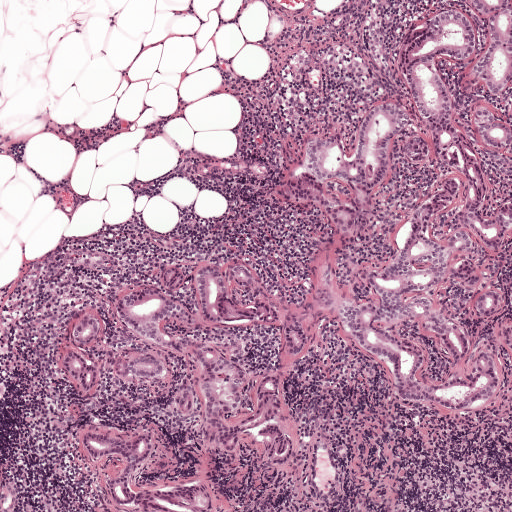
This is a crop of a whole-slide image: an H&E-stained breast-cancer sentinel lymph node section at roughly 5× magnification (the crop spans about 1 mm).
Metastatic tumour outline, simplified to 23 points and listed clockwise in crop pixels (x, y): (511, 0), (511, 375), (468, 412), (407, 404), (329, 323), (279, 393), (344, 467), (329, 507), (244, 437), (204, 458), (232, 511), (115, 511), (59, 385), (76, 329), (204, 255), (301, 304), (332, 238), (286, 191), (312, 138), (342, 133), (351, 159), (407, 85), (407, 29).
About 45% of this field is tumour.